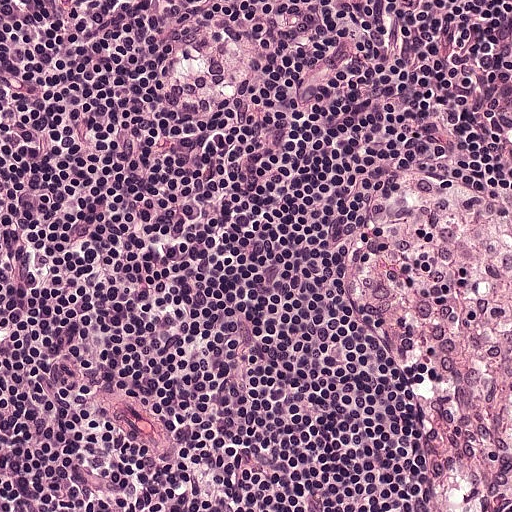
A 0.25-mm field of an H&E-stained sentinel lymph node from a breast-cancer patient (whole-slide image), shown at about 20×.
Question: Is any metastatic breast cancer visible in this crop?
Answer: No: no metastatic tumour is outlined anywhere in this field.